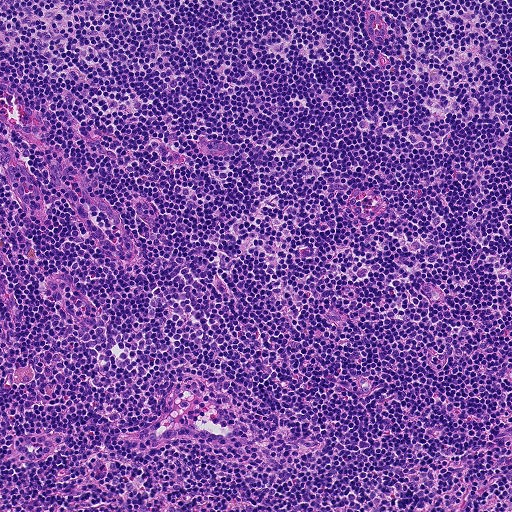
Lymph node section stained with H&E, from a whole-slide image of a breast-cancer sentinel node. Magnification about 10×, about 0.46 mm across the frame.
Question: Is there metastatic carcinoma in this field?
Answer: No, this field holds no outlined metastasis.